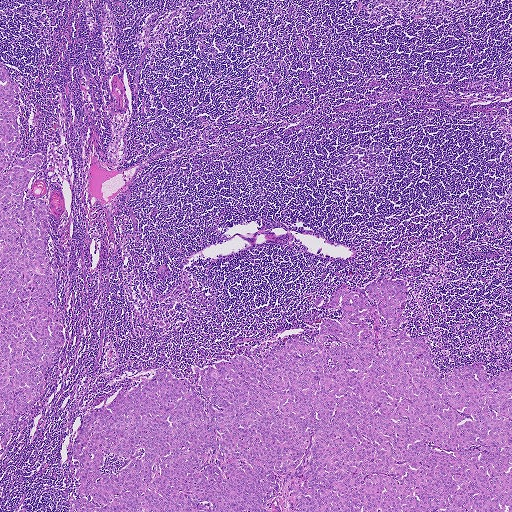
H&E-stained section of a sentinel lymph node (breast cancer), from a whole-slide image, viewed at about 2.5×: the field is about 1.9 mm across.
Metastatic tumour is annotated in this field.
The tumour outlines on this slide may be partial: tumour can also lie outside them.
Boundaries of three metastatic tumour regions, simplified and listed clockwise, largest first: region 1: (403, 281), (406, 319), (389, 330), (428, 337), (442, 378), (478, 361), (487, 379), (510, 370), (511, 511), (69, 511), (88, 412), (161, 367), (205, 410), (200, 375), (195, 367), (313, 340), (342, 319), (328, 303), (341, 285), (369, 302), (358, 321), (375, 347), (386, 321), (366, 288); region 2: (0, 63), (19, 90), (14, 97), (19, 147), (4, 171), (36, 154), (44, 158), (23, 192), (22, 205), (37, 199), (47, 206), (47, 254), (57, 289), (51, 303), (61, 310), (64, 339), (44, 374), (40, 397), (1, 431); region 3: (11, 426), (11, 435), (8, 441), (4, 446), (1, 446), (0, 442), (3, 435), (8, 431), (8, 428).
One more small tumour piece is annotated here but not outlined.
About 30% of the image area is annotated as tumour.